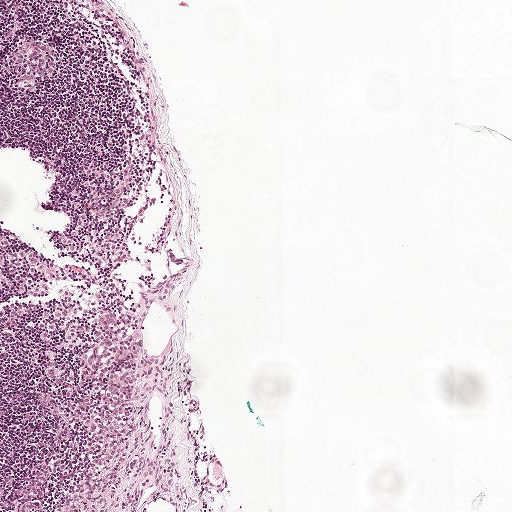
H&E-stained section of a sentinel lymph node (breast cancer), from a whole-slide image, viewed at about 5×: the field is about 1 mm across.
One metastatic tumour region; its boundary, reduced to 13 corners and listed clockwise: (109, 305), (144, 322), (153, 340), (136, 419), (112, 475), (85, 511), (0, 511), (0, 468), (30, 474), (47, 467), (72, 439), (91, 390), (96, 323).
Tumour covers about 5% of the frame.